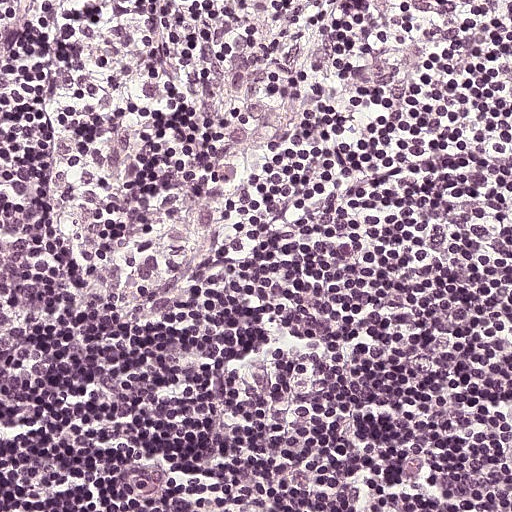
Lymph node section stained with H&E, from a whole-slide image of a breast-cancer sentinel node. Magnification about 20×, about 0.25 mm across the frame.
Question: Is any metastatic breast cancer visible in this crop?
Answer: No, this field holds no outlined metastasis.